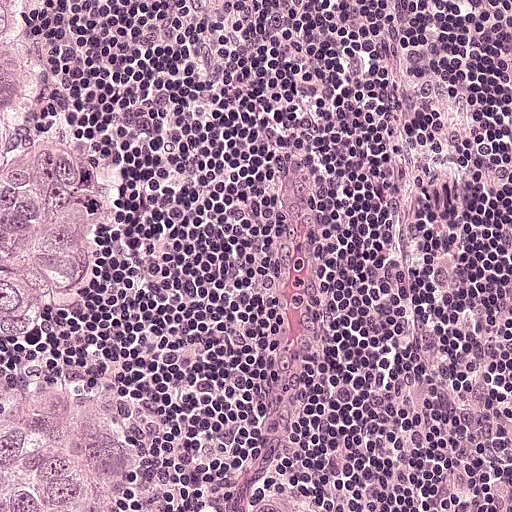
H&E-stained section of a sentinel lymph node (breast cancer), from a whole-slide image, viewed at about 20×: the field is about 0.25 mm across.
Outlines of two tumour regions, largest first (closed clockwise paths, crop pixels): region 1: (58, 122), (78, 136), (101, 168), (94, 264), (48, 327), (36, 334), (2, 332), (0, 125), (8, 130); region 2: (30, 380), (106, 384), (132, 422), (137, 448), (137, 468), (117, 490), (125, 511), (0, 511), (0, 392), (6, 386).
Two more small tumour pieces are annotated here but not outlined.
About 15% of the image area is annotated as tumour.